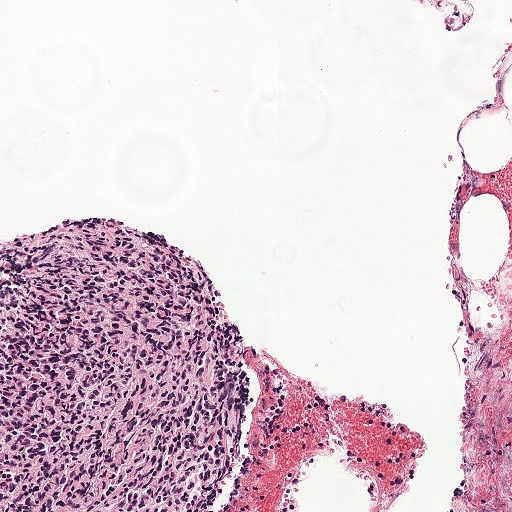
A 0.5-mm field of an H&E-stained sentinel lymph node from a breast-cancer patient (whole-slide image), shown at about 10×.
This field holds annotated metastatic tumour.
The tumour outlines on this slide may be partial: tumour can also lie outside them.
Tumour region outline (a closed clockwise path, crop pixels): (38, 222), (121, 222), (170, 240), (207, 274), (236, 352), (241, 413), (222, 483), (202, 509), (0, 511), (0, 244).
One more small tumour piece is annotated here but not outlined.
About 25% of the image area is annotated as tumour.